Question: 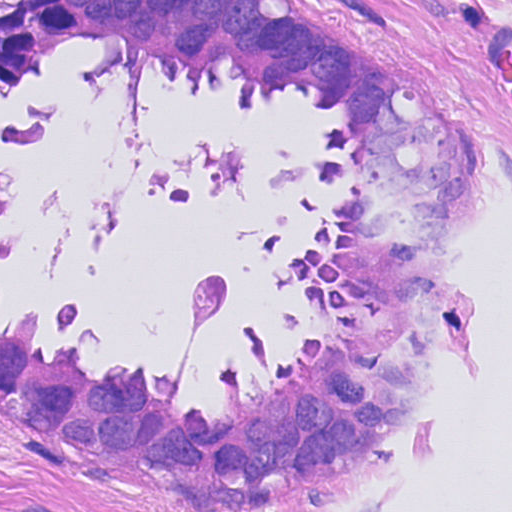
At roughly what magnification is this field shown?

Choices:
 (A) about 5×
 (B) about 2.5×
 (C) about 10×
 (D) about 40×
 (E) about 20×

Answer: (D) about 40×
This is a crop of a whole-slide image: an H&E-stained breast-cancer sentinel lymph node section at roughly 40× magnification (the crop spans about 0.12 mm).
Metastatic tumour outline, simplified to 11 points and listed clockwise in crop pixels (x, y): (16, 0), (277, 0), (457, 113), (479, 173), (440, 293), (450, 357), (420, 415), (327, 500), (201, 503), (0, 421), (0, 9).
About 80% of the image area is annotated as tumour.